Image:
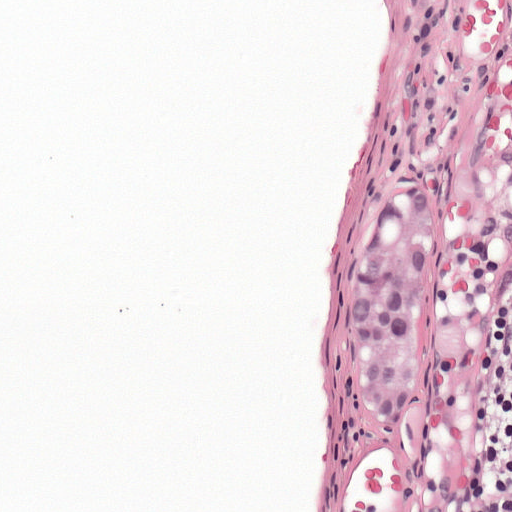
A 0.25-mm field of an H&E-stained sentinel lymph node from a breast-cancer patient (whole-slide image), shown at about 20×.
Question:
Where is the metastatic tumour in this field?
Answer:
Metastatic tumour outline, simplified to 10 points and listed clockwise in crop pixels (x, y): (412, 180), (430, 202), (439, 252), (438, 303), (416, 401), (386, 434), (360, 411), (348, 363), (356, 262), (374, 214).
The annotated tumour makes up about 5% of the crop.